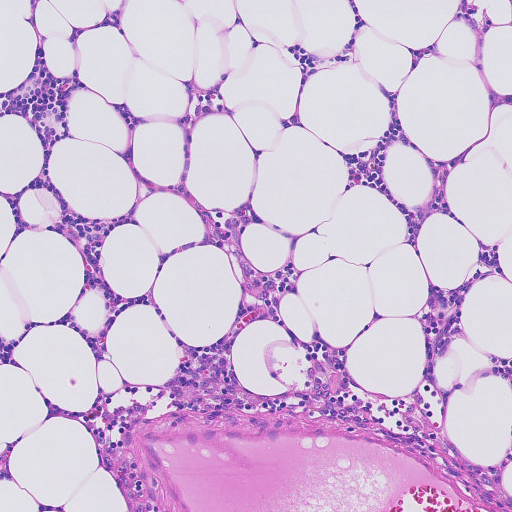
Lymph node section stained with H&E, from a whole-slide image of a breast-cancer sentinel node. Magnification about 10×, about 0.46 mm across the frame.